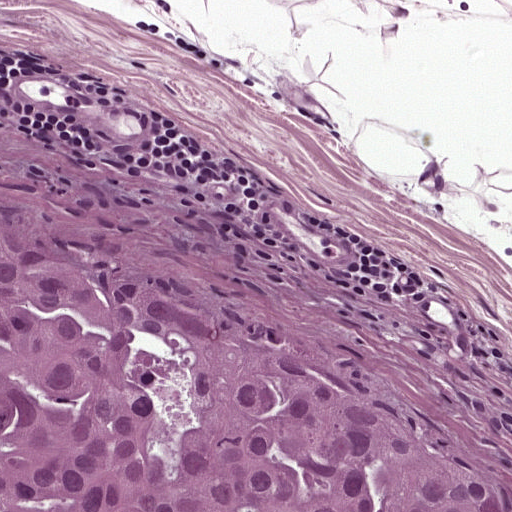
Lymph node section stained with H&E, from a whole-slide image of a breast-cancer sentinel node. Magnification about 20×, about 0.25 mm across the frame.
Metastatic tumour outline, simplified to 5 points and listed clockwise in crop pixels (x, y): (0, 197), (362, 374), (511, 478), (511, 511), (0, 511).
About 35% of the image area is annotated as tumour.